Question: 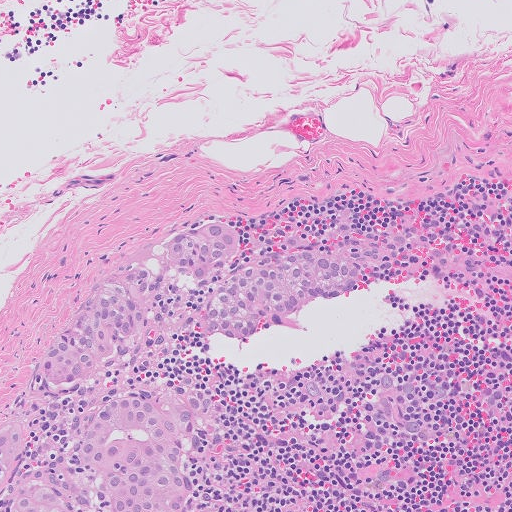
At roughly what magnification is this field shown?

Choices:
 (A) about 10×
 (B) about 5×
 (C) about 20×
 (D) about 2.5×
 (E) about 40×

Answer: (A) about 10×
H&E-stained section of a sentinel lymph node (breast cancer), from a whole-slide image, viewed at about 10×: the field is about 0.51 mm across.
Two metastatic tumour regions, each outlined as a closed clockwise path in crop pixels (x, y), largest first: region 1: (224, 217), (241, 235), (240, 250), (248, 261), (263, 259), (282, 238), (297, 236), (309, 246), (370, 251), (373, 280), (364, 293), (306, 309), (236, 340), (205, 338), (195, 327), (204, 284), (162, 327), (86, 381), (43, 381), (42, 353), (78, 303), (121, 260), (193, 220); region 2: (163, 378), (208, 396), (219, 426), (199, 467), (204, 480), (194, 508), (0, 511), (0, 429), (23, 423), (34, 434), (28, 465), (42, 462), (90, 407).
The annotated tumour makes up about 20% of the crop.